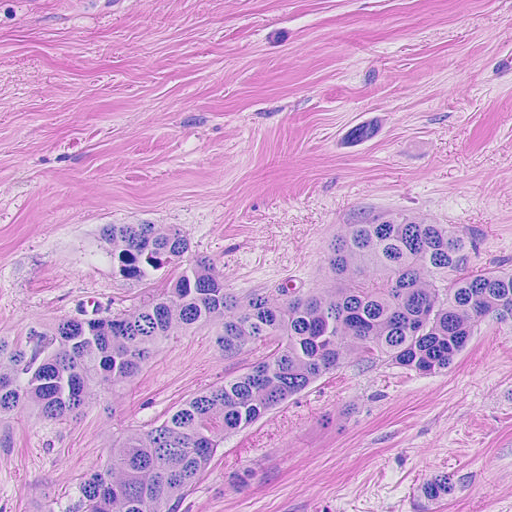
H&E-stained section of a sentinel lymph node (breast cancer), from a whole-slide image, viewed at about 20×: the field is about 0.23 mm across.
The outlined metastatic tumour's edge, as a closed clockwise path of 16 points: (400, 194), (511, 230), (511, 511), (0, 511), (0, 325), (74, 294), (134, 288), (104, 273), (88, 243), (110, 217), (144, 203), (176, 213), (252, 279), (321, 247), (330, 214), (364, 200).
About 55% of this field is tumour.